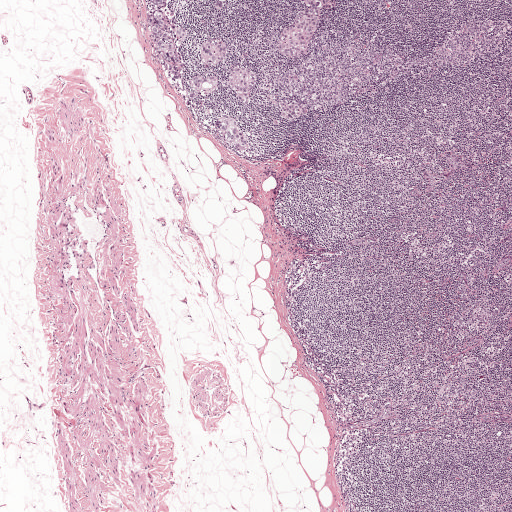
Lymph node section stained with H&E, from a whole-slide image of a breast-cancer sentinel node. Magnification about 2.5×, about 2.0 mm across the frame.
Eight metastatic tumour regions, each outlined as a closed clockwise path in crop pixels (x, y), largest first: region 1: (171, 0), (169, 6), (174, 11), (175, 20), (187, 31), (187, 35), (184, 40), (174, 39), (176, 47), (184, 65), (181, 80), (178, 80), (169, 78), (154, 58), (148, 27), (150, 14), (155, 10), (156, 7), (149, 7), (148, 4), (150, 1); region 2: (301, 0), (334, 0), (333, 7), (320, 11), (318, 25), (310, 36), (305, 50), (298, 56), (288, 57), (281, 50), (278, 44), (279, 38), (283, 29), (294, 20), (297, 12), (308, 8); region 3: (224, 114), (234, 116), (239, 120), (247, 135), (249, 149), (244, 151), (227, 143), (215, 135), (212, 129), (212, 121), (215, 118); region 4: (235, 67), (241, 67), (257, 73), (258, 80), (251, 92), (248, 106), (239, 105), (235, 95), (225, 84), (228, 73); region 5: (214, 74), (220, 76), (220, 82), (216, 92), (213, 95), (195, 99), (191, 108), (188, 108), (185, 103), (187, 96), (192, 92), (190, 80), (194, 75), (206, 76); region 6: (210, 38), (225, 43), (226, 47), (222, 60), (213, 66), (204, 65), (200, 50), (202, 43); region 7: (282, 100), (297, 101), (309, 107), (308, 113), (300, 120), (290, 121), (280, 118), (282, 124), (275, 125), (272, 123), (272, 121), (278, 118), (277, 115), (282, 110), (279, 102); region 8: (371, 86), (374, 86), (374, 88), (365, 92), (360, 92), (358, 91), (360, 90), (368, 88).
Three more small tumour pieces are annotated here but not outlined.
About 5% of this field is tumour.